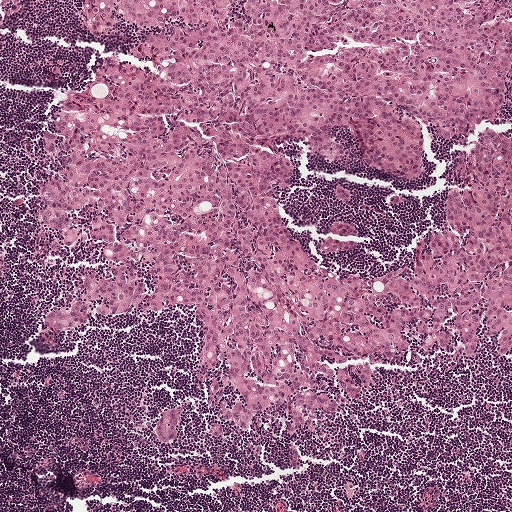
A 1-mm field of an H&E-stained sentinel lymph node from a breast-cancer patient (whole-slide image), shown at about 5×.
Metastatic tumour is annotated in this field.
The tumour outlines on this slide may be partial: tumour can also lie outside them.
Boundaries of three metastatic tumour regions, simplified and listed clockwise, largest first: region 1: (68, 0), (511, 12), (504, 95), (455, 140), (416, 115), (415, 174), (334, 124), (348, 155), (289, 142), (276, 194), (322, 267), (377, 276), (421, 260), (480, 129), (510, 131), (511, 347), (483, 318), (473, 358), (426, 352), (411, 323), (370, 393), (328, 382), (339, 412), (315, 432), (275, 407), (216, 435), (191, 305), (47, 330), (115, 260), (82, 232), (45, 247), (40, 136), (64, 99), (108, 96), (110, 68), (156, 69), (142, 24), (88, 36); region 2: (173, 406), (180, 412), (177, 431), (174, 440), (169, 442), (160, 441), (155, 431), (156, 422), (163, 411); region 3: (338, 184), (342, 185), (350, 189), (350, 190), (352, 192), (351, 200), (344, 201), (339, 199), (336, 196), (335, 194), (334, 187).
The annotated tumour makes up about 55% of the crop.